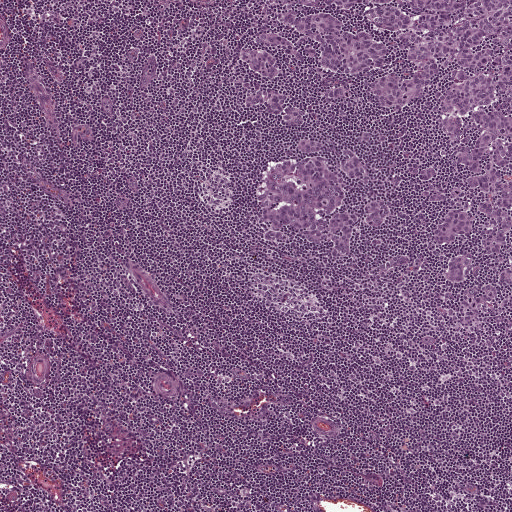
A 1-mm field of an H&E-stained sentinel lymph node from a breast-cancer patient (whole-slide image), shown at about 5×.
One metastatic tumour region; its boundary, reduced to 40 corners and listed clockwise: (511, 0), (511, 303), (494, 316), (456, 322), (462, 303), (437, 295), (451, 255), (437, 245), (411, 275), (377, 273), (434, 236), (444, 214), (414, 188), (392, 196), (386, 228), (354, 230), (338, 264), (259, 236), (256, 185), (298, 138), (331, 134), (380, 181), (446, 152), (417, 105), (356, 147), (380, 105), (359, 80), (351, 103), (328, 101), (321, 63), (288, 58), (275, 80), (313, 122), (280, 128), (246, 108), (274, 82), (235, 54), (266, 30), (286, 36), (284, 2).
About 20% of this field is tumour.